Question: 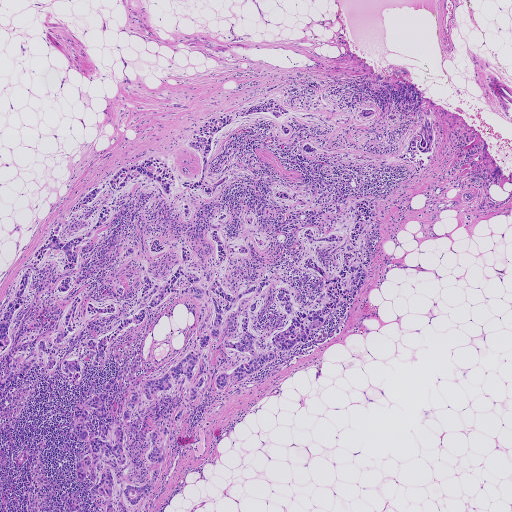
A 1.9-mm field of an H&E-stained sentinel lymph node from a breast-cancer patient (whole-slide image), shown at about 2.5×.
Roughly what share of this field is metastatic tumour?

Choices:
 (A) about 25% to 45%
 (B) about 10% to 20%
 (C) none: no tumour is outlined
 (D) about 5% or less
 (E) about 50% or more

Answer: (A) about 25% to 45%
Boundaries of eight metastatic tumour regions, simplified and listed clockwise, largest first: region 1: (280, 99), (286, 137), (258, 114), (219, 131), (206, 170), (230, 175), (191, 196), (190, 224), (228, 209), (237, 236), (257, 212), (267, 277), (306, 305), (325, 288), (299, 270), (302, 225), (347, 234), (355, 202), (377, 200), (367, 282), (194, 409), (153, 491), (102, 511), (100, 472), (76, 471), (76, 405), (117, 379), (120, 424), (200, 322), (170, 292), (101, 365), (81, 358), (76, 384), (42, 357), (0, 399), (2, 314), (87, 190), (153, 155), (193, 181), (204, 124); region 2: (399, 80), (405, 80), (418, 87), (422, 102), (415, 115), (403, 115), (394, 110), (383, 112), (370, 97), (374, 88), (379, 88), (383, 82), (390, 82), (397, 89), (399, 86), (395, 81); region 3: (429, 116), (432, 117), (436, 126), (436, 141), (434, 155), (423, 170), (414, 178), (410, 179), (414, 169), (409, 162), (394, 159), (394, 156), (404, 151), (411, 135); region 4: (282, 187), (295, 191), (296, 196), (293, 200), (280, 201), (273, 197), (274, 190); region 5: (305, 142), (310, 142), (317, 145), (319, 151), (316, 153), (309, 154), (303, 153), (300, 147); region 6: (367, 108), (375, 108), (375, 112), (373, 116), (365, 118), (359, 117), (358, 113), (362, 109); region 7: (293, 87), (299, 89), (295, 93), (285, 96), (283, 95), (286, 91); region 8: (280, 84), (278, 87), (273, 91), (265, 92), (266, 89), (273, 85).
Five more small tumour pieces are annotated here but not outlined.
About 25% of the field is tumour.